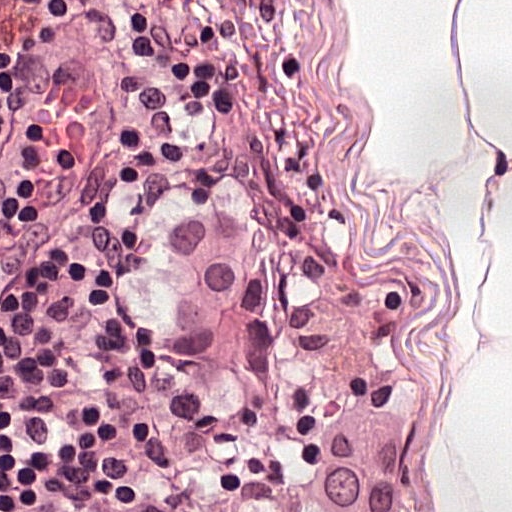
Lymph node section stained with H&E, from a whole-slide image of a breast-cancer sentinel node. Magnification about 40×, about 0.12 mm across the frame.
The outlined metastatic tumour's edge, as a closed clockwise path of 18 points: (268, 150), (280, 211), (275, 288), (287, 331), (316, 365), (421, 404), (426, 468), (414, 511), (310, 511), (293, 438), (268, 397), (239, 381), (157, 377), (114, 334), (111, 313), (141, 238), (180, 179), (216, 154).
About 20% of this field is tumour.